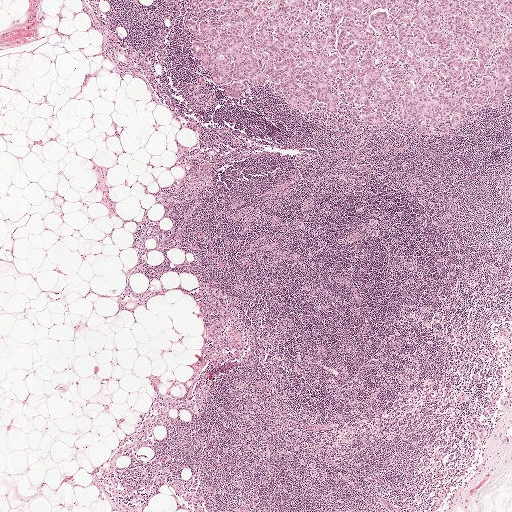
A 2.0-mm field of an H&E-stained sentinel lymph node from a breast-cancer patient (whole-slide image), shown at about 2.5×.
One metastatic tumour region; its boundary, reduced to 20 corners and listed clockwise: (189, 0), (511, 0), (511, 96), (493, 110), (473, 105), (459, 129), (443, 135), (439, 124), (428, 136), (415, 132), (423, 122), (367, 126), (351, 104), (341, 115), (328, 116), (323, 107), (300, 114), (259, 85), (234, 100), (194, 60).
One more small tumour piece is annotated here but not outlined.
The annotated tumour makes up about 15% of the crop.